H&E-stained section of a sentinel lymph node (breast cancer), from a whole-slide image, viewed at about 2.5×: the field is about 2.0 mm across.
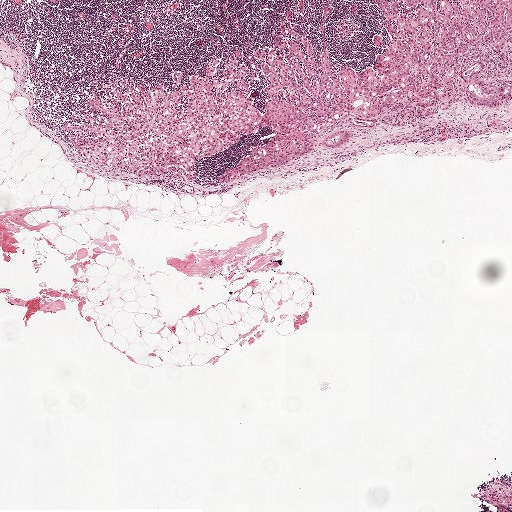
Question: Where is the metastatic tumour in this field?
Answer: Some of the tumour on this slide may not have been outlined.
Boundaries of two metastatic tumour regions, simplified and listed clockwise, largest first: region 1: (372, 0), (511, 0), (511, 103), (452, 96), (279, 168), (219, 180), (279, 138), (261, 122), (267, 78), (254, 49), (289, 8), (317, 47), (332, 5), (326, 46), (337, 64), (361, 70), (382, 51), (375, 33), (390, 38); region 2: (215, 53), (222, 59), (218, 75), (230, 53), (248, 66), (262, 110), (260, 121), (256, 129), (200, 161), (194, 179), (103, 170), (83, 159), (62, 121), (87, 105), (90, 96), (105, 94), (119, 78), (169, 83), (172, 89), (175, 68), (190, 81), (194, 73), (205, 74), (205, 64).
The annotated tumour makes up about 15% of the crop.